Question: 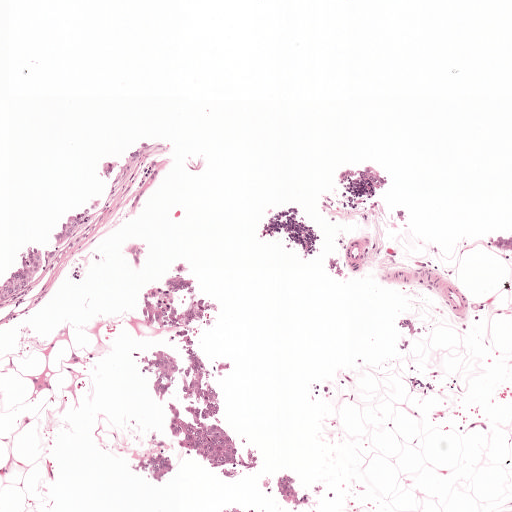
H&E-stained section of a sentinel lymph node (breast cancer), from a whole-slide image, viewed at about 5×: the field is about 1 mm across.
Roughly what share of this field is metastatic tumour?

Choices:
 (A) none: no tumour is outlined
 (B) about 5% or less
 (C) about 50% or more
 (D) about 25% to 45%
 (E) about 10% to 20%

Answer: (B) about 5% or less
Boundaries of six metastatic tumour regions, simplified and listed clockwise, largest first: region 1: (147, 243), (146, 263), (153, 283), (176, 261), (189, 267), (199, 289), (214, 298), (219, 321), (195, 346), (204, 354), (221, 398), (225, 426), (254, 446), (258, 469), (237, 480), (225, 478), (187, 457), (183, 449), (171, 461), (169, 478), (157, 486), (140, 478), (134, 467), (140, 456), (170, 453), (179, 446), (169, 426), (167, 402), (182, 399), (176, 378), (159, 402), (153, 397), (130, 355), (154, 348), (184, 366), (162, 328), (144, 314), (140, 278), (127, 257), (127, 245); region 2: (104, 196), (104, 210), (84, 231), (54, 252), (42, 265), (34, 281), (20, 292), (0, 302), (0, 282), (16, 254), (32, 243), (47, 248), (51, 238), (62, 223), (92, 200); region 3: (284, 474), (297, 478), (299, 484), (299, 494), (311, 490), (315, 486), (322, 485), (334, 495), (333, 500), (321, 498), (319, 511), (309, 511), (304, 506), (298, 511), (290, 510), (278, 498), (263, 490), (261, 482), (267, 476); region 4: (134, 149), (140, 154), (113, 178), (100, 178), (100, 165); region 5: (511, 229), (511, 253), (495, 248), (485, 242), (493, 235), (503, 230); region 6: (145, 140), (155, 140), (151, 149), (140, 146).
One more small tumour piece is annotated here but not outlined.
About 5% of the field is tumour.